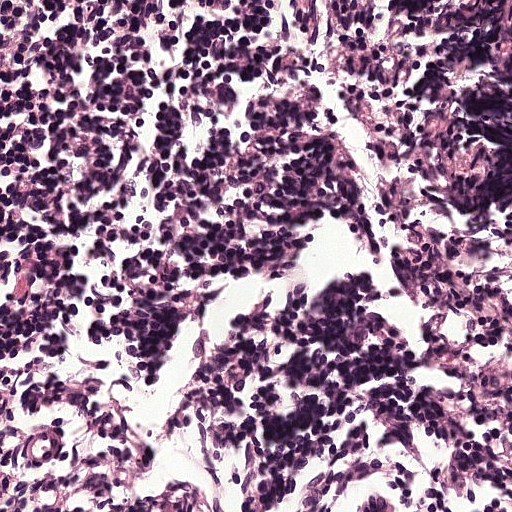
H&E-stained section of a sentinel lymph node (breast cancer), from a whole-slide image, viewed at about 20×: the field is about 0.25 mm across.
Question: Is there metastatic carcinoma in this field?
Answer: No, this field holds no outlined metastasis.